Question: 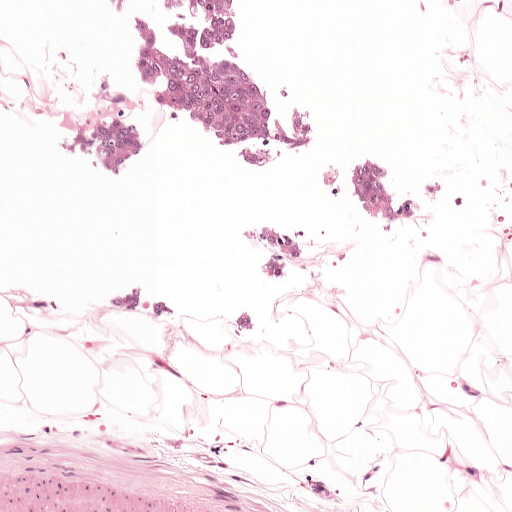
Which magnification is this H&E lymph node field most likely shown at?

Choices:
 (A) about 20×
 (B) about 5×
 (C) about 2.5×
 (D) about 10×
 (E) about 40×

Answer: (D) about 10×
A 0.5-mm field of an H&E-stained sentinel lymph node from a breast-cancer patient (whole-slide image), shown at about 10×.
Boundaries of six metastatic tumour regions, simplified and listed clockwise, largest first: region 1: (159, 0), (235, 0), (238, 40), (246, 63), (306, 104), (315, 126), (314, 149), (271, 170), (246, 168), (172, 125), (164, 110), (140, 133), (134, 166), (111, 184), (76, 167), (64, 144), (78, 124), (112, 113), (136, 117), (155, 104), (135, 62), (131, 14), (161, 9); region 2: (364, 158), (390, 166), (395, 178), (394, 199), (419, 190), (428, 182), (440, 182), (455, 189), (466, 200), (463, 211), (439, 208), (435, 235), (416, 236), (406, 224), (393, 234), (376, 231), (353, 206), (323, 191), (320, 175), (330, 163); region 3: (241, 222), (258, 222), (308, 228), (304, 255), (287, 281), (264, 277), (248, 268), (264, 255), (246, 246); region 4: (139, 284), (171, 303), (178, 317), (163, 320), (129, 318), (114, 311), (107, 296); region 5: (246, 308), (257, 330), (245, 340), (231, 332), (230, 315); region 6: (101, 0), (125, 0), (115, 14).
Tumour covers about 15% of the frame.